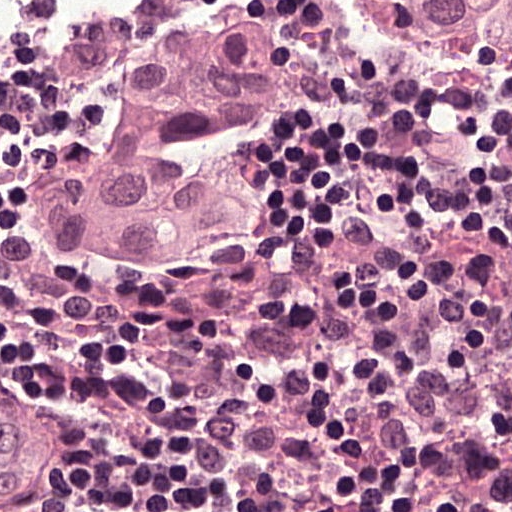
This is a crop of a whole-slide image: an H&E-stained breast-cancer sentinel lymph node section at roughly 40× magnification (the crop spans about 0.12 mm).
Two metastatic tumour regions, each outlined as a closed clockwise path in crop pixels (x, y), largest first: region 1: (192, 0), (273, 0), (290, 26), (284, 95), (239, 129), (241, 153), (286, 168), (284, 200), (239, 258), (197, 287), (73, 287), (15, 242), (26, 174), (68, 129), (107, 116), (113, 68), (144, 24); region 2: (334, 0), (511, 0), (511, 83), (468, 82), (436, 74), (341, 13).
About 25% of the image area is annotated as tumour.